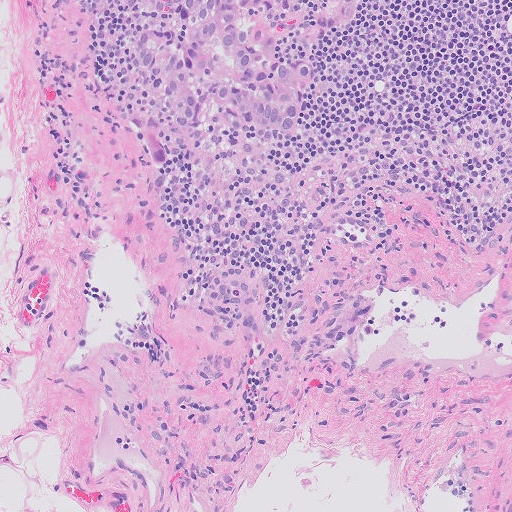
H&E-stained section of a sentinel lymph node (breast cancer), from a whole-slide image, viewed at about 10×: the field is about 0.51 mm across.
One metastatic tumour region; its boundary, reduced to 24 corners and listed clockwise: (172, 0), (357, 2), (347, 26), (310, 50), (284, 42), (283, 55), (310, 67), (299, 136), (274, 140), (234, 125), (206, 126), (199, 138), (186, 142), (175, 136), (166, 147), (169, 161), (162, 173), (149, 168), (134, 142), (141, 130), (166, 122), (130, 48), (134, 34), (173, 24).
The annotated tumour makes up about 10% of the crop.